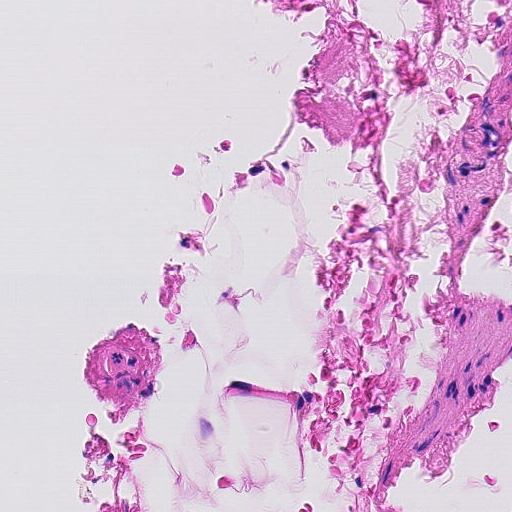
This is a crop of a whole-slide image: an H&E-stained breast-cancer sentinel lymph node section at roughly 20× magnification (the crop spans about 0.23 mm).
Question: Is any metastatic breast cancer visible in this crop?
Answer: No, this field holds no outlined metastasis.